Question: 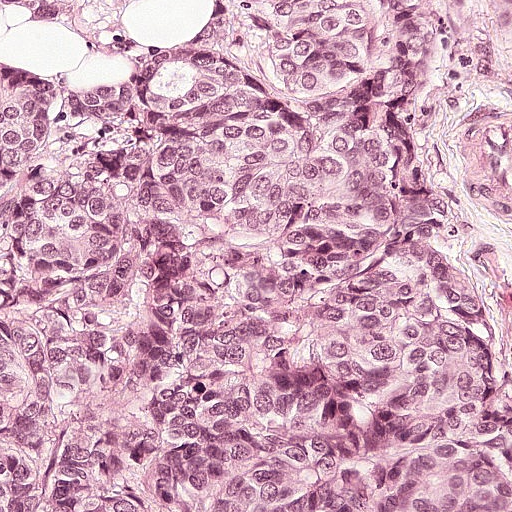
About what magnification does this crop show?

Choices:
 (A) about 40×
 (B) about 5×
 (C) about 10×
 (D) about 2.5×
 (E) about 20×

Answer: (E) about 20×
This is a crop of a whole-slide image: an H&E-stained breast-cancer sentinel lymph node section at roughly 20× magnification (the crop spans about 0.25 mm).